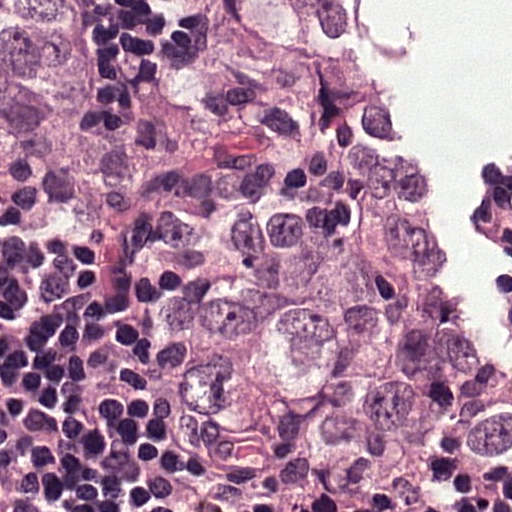
H&E-stained section of a sentinel lymph node (breast cancer), from a whole-slide image, viewed at about 40×: the field is about 0.12 mm across.
Outlines of two tumour regions, largest first (closed clockwise paths, crop pixels): region 1: (340, 0), (401, 129), (455, 320), (480, 362), (511, 381), (505, 484), (424, 508), (321, 505), (244, 484), (205, 445), (136, 315), (124, 226), (141, 126), (172, 43), (205, 1); region 2: (0, 0), (104, 0), (104, 186), (95, 200), (67, 213), (1, 208).
About 60% of the image area is annotated as tumour.